Image:
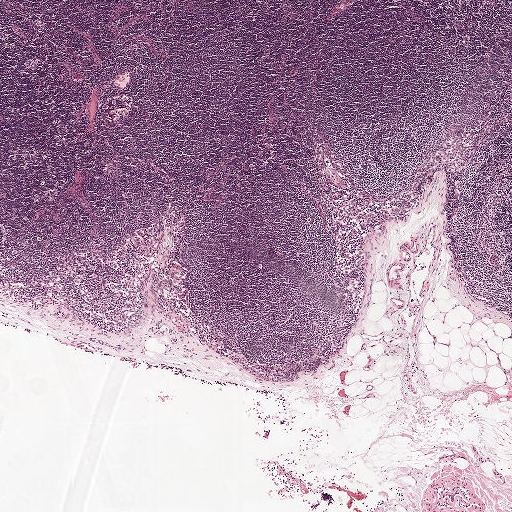
Lymph node section stained with H&E, from a whole-slide image of a breast-cancer sentinel node. Magnification about 2.5×, about 2.0 mm across the frame.
Question:
Is there metastatic carcinoma in this field?
Answer:
No. No metastatic tumour is outlined in this field.